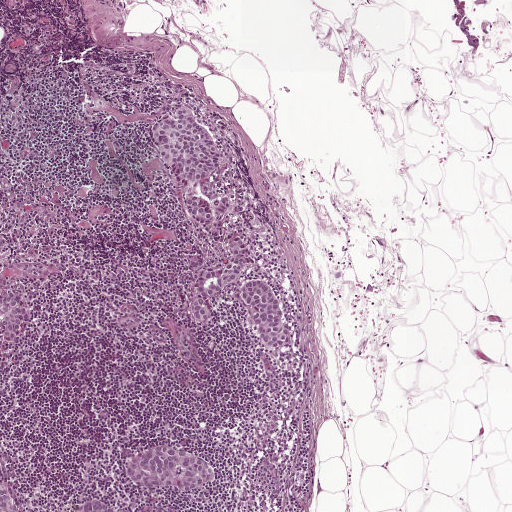
H&E-stained section of a sentinel lymph node (breast cancer), from a whole-slide image, viewed at about 5×: the field is about 1 mm across.
Question: Describe where the metastatic carcinoma lies in this crop.
Answer: Boundaries of eight metastatic tumour regions, simplified and listed clockwise, largest first: region 1: (179, 106), (189, 109), (206, 128), (222, 156), (214, 169), (199, 181), (196, 191), (197, 196), (210, 205), (212, 219), (207, 220), (192, 217), (182, 205), (195, 188), (180, 184), (169, 171), (158, 154), (154, 139), (155, 128), (160, 120), (164, 116), (174, 114); region 2: (178, 441), (204, 455), (215, 466), (216, 479), (206, 487), (179, 494), (166, 500), (177, 511), (168, 511), (159, 493), (132, 485), (125, 473), (126, 460), (150, 447); region 3: (259, 281), (271, 289), (280, 300), (280, 314), (287, 327), (289, 341), (279, 349), (265, 346), (245, 309), (240, 296), (245, 282); region 4: (7, 239), (2, 256), (18, 278), (22, 291), (36, 314), (31, 326), (0, 346), (0, 241); region 5: (240, 240), (244, 243), (244, 248), (242, 257), (243, 267), (239, 276), (209, 295), (205, 301), (211, 316), (207, 319), (197, 320), (192, 306), (198, 294), (198, 278), (201, 274), (216, 271), (232, 259), (230, 244); region 6: (0, 459), (4, 474), (19, 511), (0, 511); region 7: (95, 498), (108, 502), (116, 511), (71, 511), (81, 501); region 8: (28, 200), (32, 205), (29, 218), (25, 223), (12, 234), (21, 222), (20, 215), (16, 210), (15, 203).
About 5% of this field is tumour.